Image:
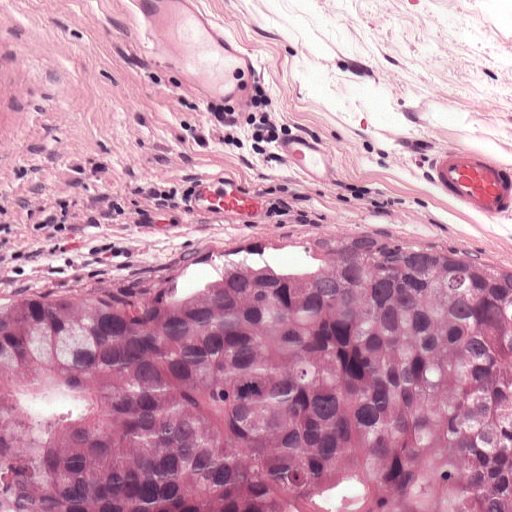
This is a crop of a whole-slide image: an H&E-stained breast-cancer sentinel lymph node section at roughly 20× magnification (the crop spans about 0.25 mm).
Question:
Outline the metastatic carcinoma in this image, as closed paths of (x, y) pixel coordinates.
Answer:
Metastatic tumour outline, simplified to 6 points and listed clockwise in crop pixels (x, y): (248, 224), (436, 230), (511, 247), (511, 511), (0, 511), (0, 272).
Tumour covers about 55% of the frame.